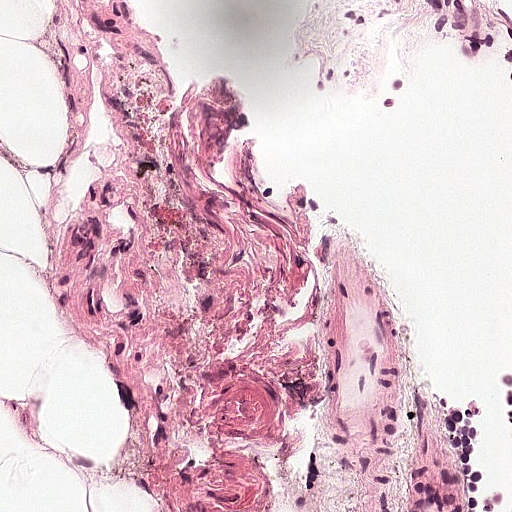
A 0.25-mm field of an H&E-stained sentinel lymph node from a breast-cancer patient (whole-slide image), shown at about 20×.